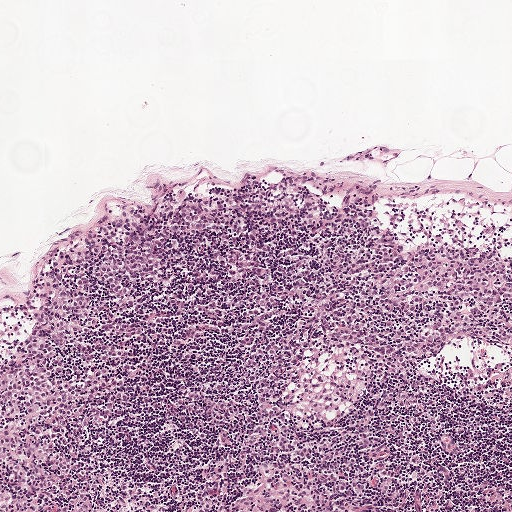
H&E-stained section of a sentinel lymph node (breast cancer), from a whole-slide image, viewed at about 5×: the field is about 1 mm across.
Two metastatic tumour regions, each outlined as a closed clockwise path in crop pixels (x, y), largest first: region 1: (222, 194), (228, 227), (166, 254), (160, 287), (139, 304), (145, 340), (134, 354), (130, 396), (81, 448), (75, 499), (49, 506), (2, 478), (0, 358), (20, 334), (33, 286), (66, 234), (106, 208); region 2: (462, 245), (511, 255), (511, 303), (436, 302), (394, 295), (380, 289), (375, 280), (377, 269), (397, 254), (416, 246).
About 15% of this field is tumour.